Question: 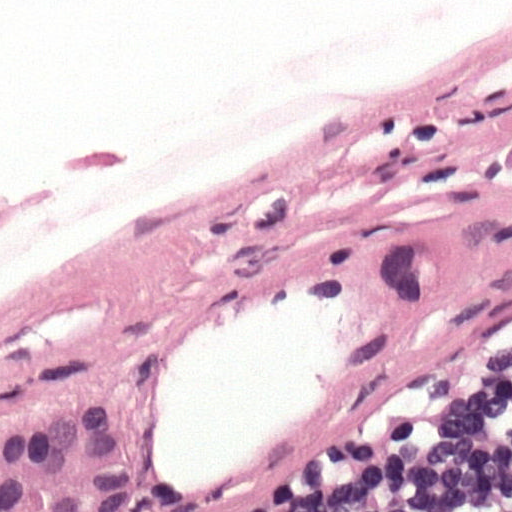
About what magnification does this crop show?

Choices:
 (A) about 20×
 (B) about 2.5×
 (C) about 40×
 (D) about 5×
 (E) about 10×

Answer: (C) about 40×
A 0.12-mm field of an H&E-stained sentinel lymph node from a breast-cancer patient (whole-slide image), shown at about 40×.
One metastatic tumour region; its boundary, reduced to 5 corners and listed clockwise: (97, 391), (132, 418), (124, 511), (0, 511), (0, 401).
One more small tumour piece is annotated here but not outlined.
About 5% of this field is tumour.